Question: 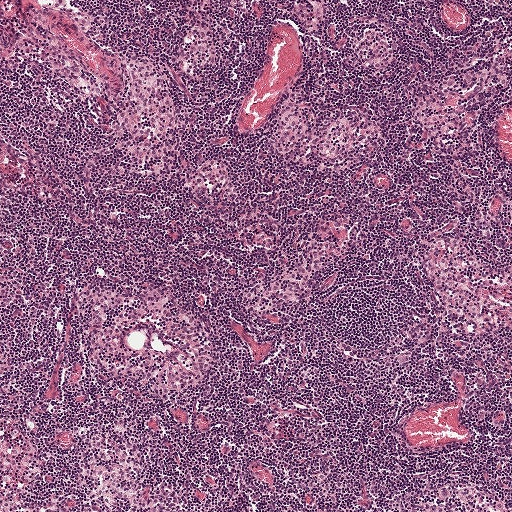
Which magnification is this H&E lymph node field most likely shown at?

Choices:
 (A) about 40×
 (B) about 10×
 (C) about 5×
 (D) about 20×
 (E) about 2.5×

Answer: (C) about 5×
A 1-mm field of an H&E-stained sentinel lymph node from a breast-cancer patient (whole-slide image), shown at about 5×.